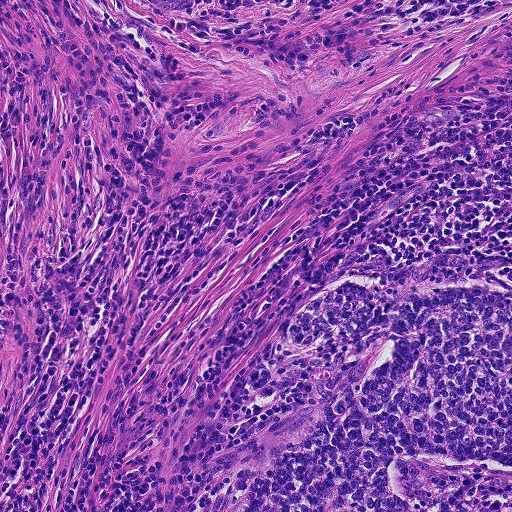
This is a crop of a whole-slide image: an H&E-stained breast-cancer sentinel lymph node section at roughly 10× magnification (the crop spans about 0.46 mm).
One metastatic tumour region; its boundary, reduced to 13 corners and listed clockwise: (454, 276), (511, 290), (511, 511), (229, 511), (372, 334), (366, 324), (341, 332), (329, 348), (302, 352), (284, 340), (288, 320), (349, 278), (394, 294).
About 20% of this field is tumour.